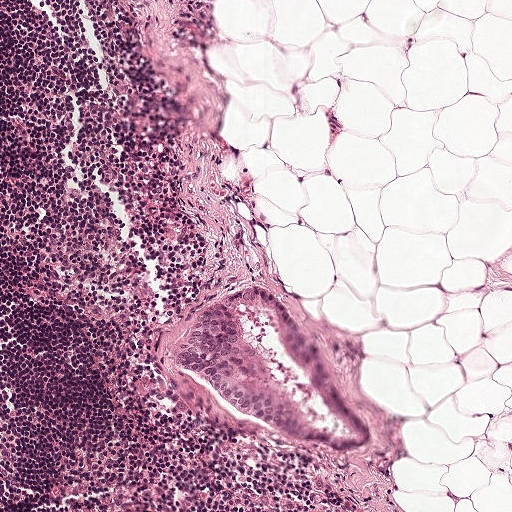
H&E-stained section of a sentinel lymph node (breast cancer), from a whole-slide image, viewed at about 10×: the field is about 0.5 mm across.
The outlined metastatic tumour's edge, as a closed clockwise path of 18 points: (253, 285), (258, 288), (259, 304), (250, 308), (241, 320), (245, 336), (256, 350), (259, 375), (268, 391), (277, 398), (278, 421), (263, 427), (245, 422), (231, 402), (172, 363), (170, 349), (178, 336), (202, 308).
The annotated tumour makes up about 5% of the crop.